Question: 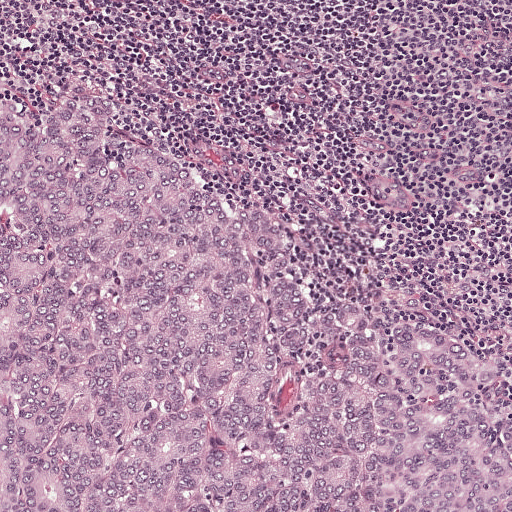
About what magnification does this crop show?

Choices:
 (A) about 2.5×
 (B) about 5×
 (C) about 40×
 (D) about 10×
 (E) about 20×

Answer: (D) about 10×
This is a crop of a whole-slide image: an H&E-stained breast-cancer sentinel lymph node section at roughly 10× magnification (the crop spans about 0.5 mm).
Metastatic tumour outline, simplified to 10 points and listed clockwise in crop pixels (x, y): (75, 74), (94, 83), (155, 143), (270, 208), (318, 278), (511, 365), (511, 511), (0, 511), (0, 97), (40, 99).
About 60% of this field is tumour.